Image:
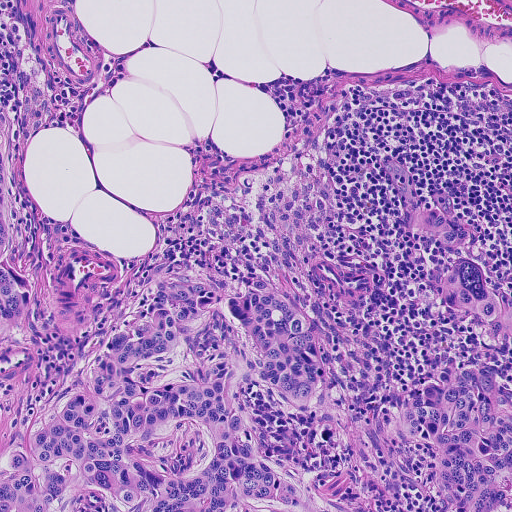
H&E-stained section of a sentinel lymph node (breast cancer), from a whole-slide image, viewed at about 10×: the field is about 0.46 mm across.
Question:
Outline the metastatic carcinoma in this image, as closed paths of (x, y) pixel coordinates.
Answer:
Four metastatic tumour regions, each outlined as a closed clockwise path in crop pixels (x, y), largest first: region 1: (190, 274), (234, 294), (263, 281), (305, 309), (319, 371), (348, 409), (477, 365), (493, 368), (511, 400), (511, 511), (456, 511), (437, 488), (435, 450), (387, 410), (353, 424), (269, 386), (238, 391), (270, 453), (359, 511), (0, 511), (0, 451), (46, 420), (158, 277); region 2: (467, 259), (482, 268), (498, 300), (511, 305), (511, 350), (494, 344), (473, 316), (457, 308), (443, 297), (442, 279), (450, 264); region 3: (0, 105), (5, 110), (12, 125), (6, 172), (4, 219), (10, 251), (1, 265), (24, 281), (31, 295), (28, 310), (18, 323), (0, 336); region 4: (436, 210), (462, 221), (471, 234), (463, 244), (448, 246), (437, 238), (424, 232), (418, 226), (422, 212).
About 30% of this field is tumour.